Question: 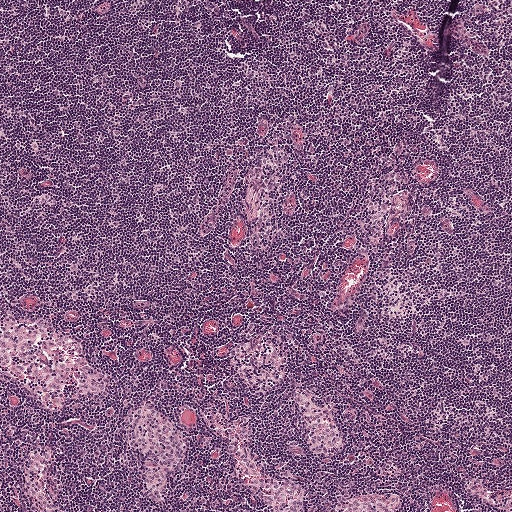
At roughly what magnification is this field shown?

Choices:
 (A) about 10×
 (B) about 2.5×
 (C) about 40×
 (D) about 5×
 (E) about 20×

Answer: (D) about 5×
Lymph node section stained with H&E, from a whole-slide image of a breast-cancer sentinel node. Magnification about 5×, about 1 mm across the frame.